Question: 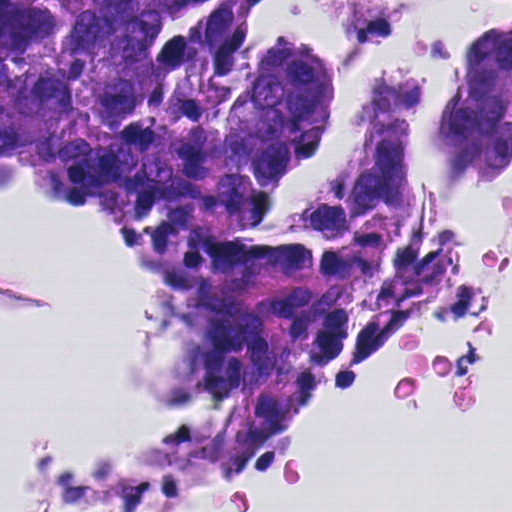
Which magnification is this H&E lymph node field most likely shown at?

Choices:
 (A) about 20×
 (B) about 2.5×
 (C) about 5×
 (D) about 10×
 (E) about 40×

Answer: (E) about 40×
A 0.12-mm field of an H&E-stained sentinel lymph node from a breast-cancer patient (whole-slide image), shown at about 40×.
One metastatic tumour region; its boundary, reduced to 23 corners and listed clockwise: (0, 0), (263, 0), (235, 94), (272, 38), (345, 71), (320, 144), (260, 226), (331, 188), (352, 111), (394, 46), (431, 117), (456, 55), (511, 16), (505, 199), (444, 151), (411, 145), (394, 222), (329, 362), (239, 480), (229, 402), (153, 264), (134, 186), (0, 157).
The annotated tumour makes up about 45% of the crop.